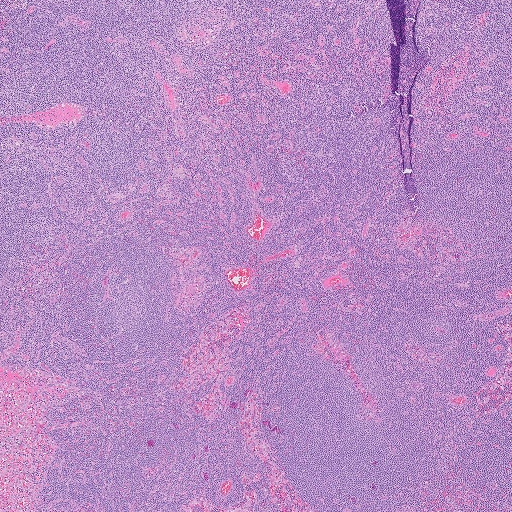
This is a crop of a whole-slide image: an H&E-stained breast-cancer sentinel lymph node section at roughly 2.5× magnification (the crop spans about 2.0 mm).